Lymph node section stained with H&E, from a whole-slide image of a breast-cancer sentinel node. Magnification about 2.5×, about 2.0 mm across the frame.
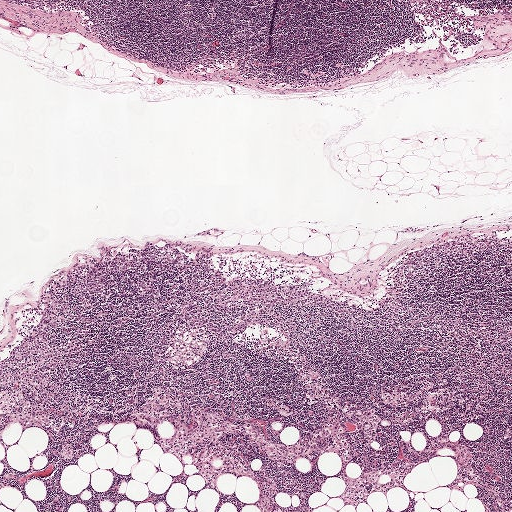
Boundaries of three metastatic tumour regions, simplified and listed clockwise, largest first: region 1: (135, 252), (138, 268), (107, 282), (104, 298), (94, 307), (97, 325), (91, 332), (89, 353), (65, 379), (60, 407), (45, 407), (21, 391), (0, 390), (0, 358), (15, 346), (33, 323), (40, 298), (61, 268), (77, 259); region 2: (511, 227), (511, 260), (449, 261), (424, 270), (400, 288), (385, 288), (377, 284), (378, 276), (388, 256), (398, 249); region 3: (251, 277), (271, 280), (321, 297), (350, 301), (364, 308), (367, 316), (342, 316), (312, 307), (250, 307), (214, 300), (212, 295), (212, 290), (232, 278).
Tumour covers about 5% of the frame.